Question: 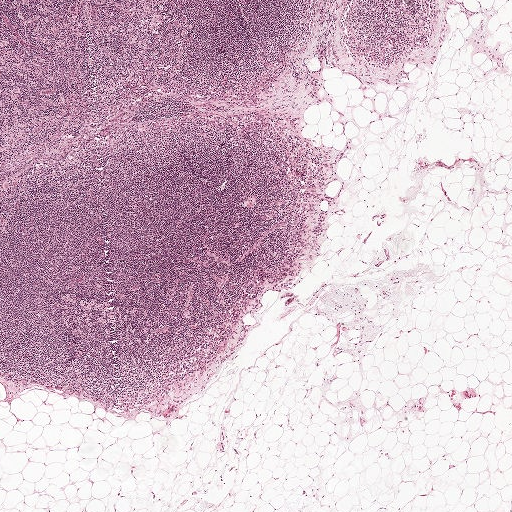
About what magnification does this crop show?

Choices:
 (A) about 2.5×
 (B) about 20×
 (C) about 5×
 (D) about 40×
 (E) about 10×

Answer: (A) about 2.5×
H&E-stained section of a sentinel lymph node (breast cancer), from a whole-slide image, viewed at about 2.5×: the field is about 2.0 mm across.